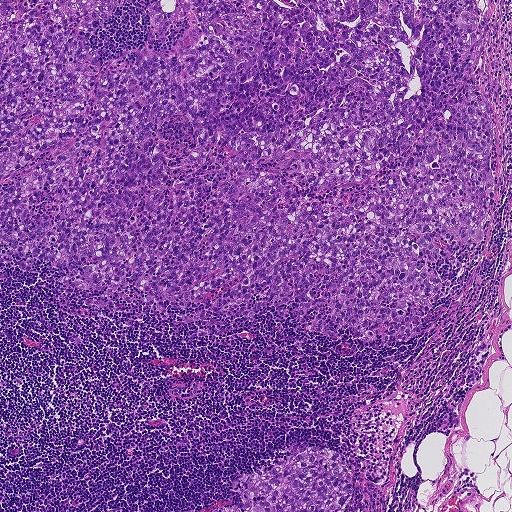
This is a crop of a whole-slide image: an H&E-stained breast-cancer sentinel lymph node section at roughly 5× magnification (the crop spans about 0.93 mm).
Question: Outline the metastatic carcinoma in this image, as closed paths of (x, y) pixel coordinates.
Answer: Boundaries of two metastatic tumour regions, simplified and listed clockwise, largest first: region 1: (0, 0), (489, 0), (473, 73), (491, 120), (492, 218), (477, 243), (448, 236), (440, 259), (423, 261), (444, 292), (414, 337), (378, 349), (333, 339), (308, 327), (317, 308), (182, 322), (201, 306), (172, 313), (128, 286), (76, 287), (42, 260), (28, 272), (16, 254), (0, 263); region 2: (317, 446), (343, 455), (347, 463), (353, 490), (345, 511), (211, 511), (220, 505), (238, 506), (243, 502), (240, 493), (231, 492), (232, 483), (237, 476), (269, 468), (292, 454).
About 60% of this field is tumour.

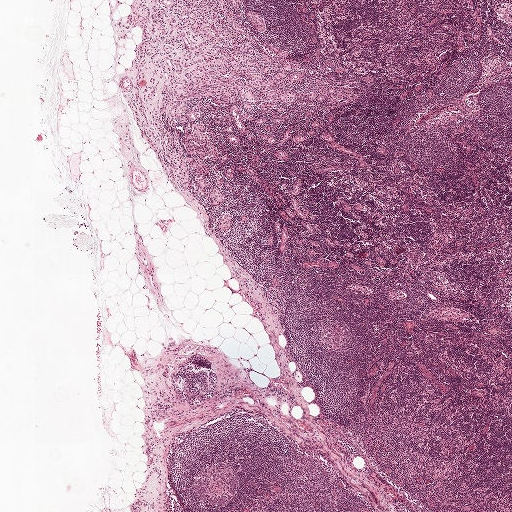
A 2.0-mm field of an H&E-stained sentinel lymph node from a breast-cancer patient (whole-slide image), shown at about 2.5×.
Question: Outline the metastatic carcinoma in this image, as closed paths of (x, y) pixel coordinates.
Answer: Boundaries of three metastatic tumour regions, simplified and listed clockwise, largest first: region 1: (135, 0), (239, 0), (234, 17), (254, 49), (277, 58), (270, 44), (298, 61), (271, 86), (294, 104), (251, 111), (210, 95), (187, 110), (209, 128), (214, 154), (193, 158), (224, 204), (186, 194), (167, 177), (136, 120), (144, 31); region 2: (221, 212), (228, 212), (233, 215), (233, 225), (229, 232), (221, 232), (218, 230), (218, 216); region 3: (251, 10), (255, 11), (264, 19), (265, 30), (263, 32), (260, 32), (255, 29), (248, 22), (247, 15), (248, 11).
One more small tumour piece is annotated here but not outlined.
About 5% of the image area is annotated as tumour.

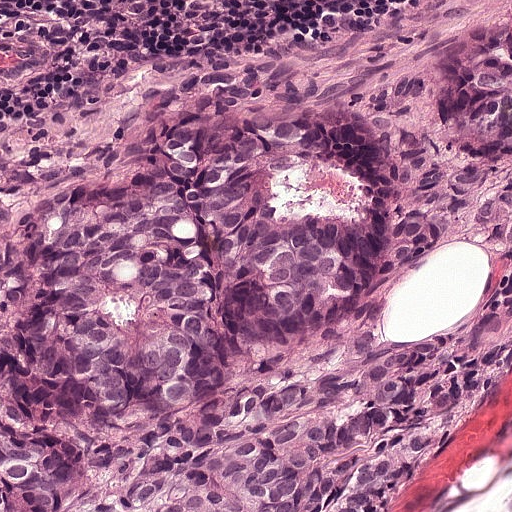
H&E-stained section of a sentinel lymph node (breast cancer), from a whole-slide image, viewed at about 20×: the field is about 0.25 mm across.
Question: Outline the metastatic carcinoma in this image, as closed paths of (x, y) pixel coordinates.
Answer: One metastatic tumour region; its boundary, reduced to 23 corners and listed clockwise: (511, 16), (511, 250), (476, 218), (376, 301), (372, 330), (414, 354), (495, 305), (510, 328), (452, 436), (382, 511), (0, 511), (0, 135), (39, 142), (58, 164), (82, 164), (214, 70), (308, 86), (385, 154), (396, 202), (435, 183), (454, 149), (441, 100), (448, 49).
About 70% of the image area is annotated as tumour.

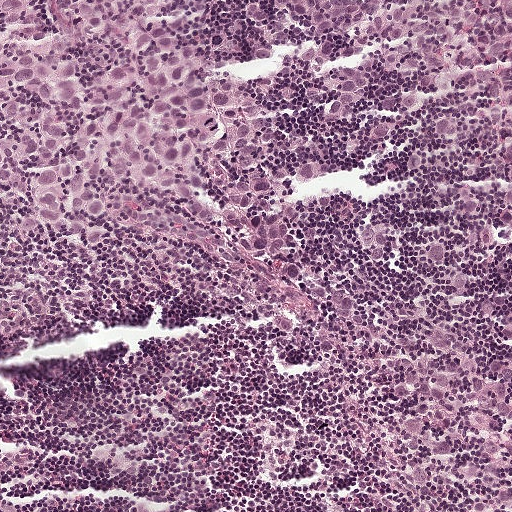
This is a crop of a whole-slide image: an H&E-stained breast-cancer sentinel lymph node section at roughly 10× magnification (the crop spans about 0.5 mm).
Question: Outline the metastatic carcinoma in this image, as closed paths of (x, y) pixel coordinates.
Answer: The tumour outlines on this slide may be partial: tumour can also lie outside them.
The outlined metastatic tumour's edge, as a closed clockwise path of 12 points: (0, 0), (511, 0), (511, 511), (427, 511), (405, 498), (362, 386), (275, 284), (210, 236), (133, 211), (103, 247), (73, 259), (0, 232).
About 65% of the image area is annotated as tumour.